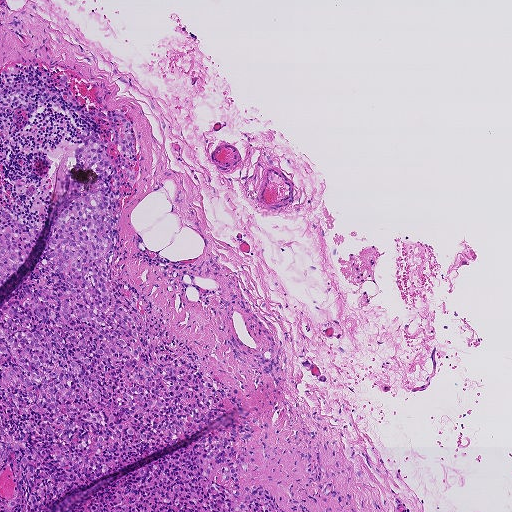
H&E-stained section of a sentinel lymph node (breast cancer), from a whole-slide image, viewed at about 5×: the field is about 0.93 mm across.
Question: Describe where the metastatic carcinoma lies in this crop.
Answer: Three metastatic tumour regions, each outlined as a closed clockwise path in crop pixels (x, y), largest first: region 1: (96, 137), (112, 165), (103, 183), (112, 222), (108, 309), (121, 305), (134, 321), (153, 365), (186, 371), (211, 403), (238, 404), (40, 508), (0, 511), (0, 309), (46, 257), (53, 225), (82, 192), (76, 152); region 2: (250, 416), (251, 438), (234, 441), (233, 447), (246, 460), (239, 469), (238, 482), (241, 486), (259, 486), (286, 511), (76, 511), (126, 477); region 3: (0, 211), (24, 223), (38, 224), (40, 229), (20, 263), (0, 283).
Tumour covers about 20% of the frame.